Image:
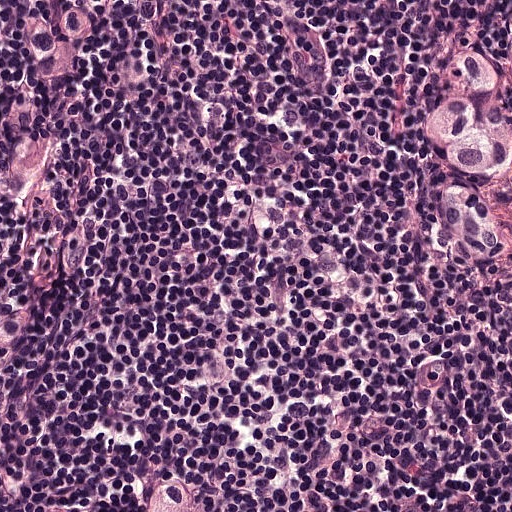
H&E-stained section of a sentinel lymph node (breast cancer), from a whole-slide image, viewed at about 20×: the field is about 0.25 mm across.
Question:
Does this lymph node field contain metastatic tumour?
Answer:
Yes.
Tumour region outline (a closed clockwise path, crop pixels): (511, 0), (511, 180), (500, 171), (441, 168), (427, 156), (418, 129), (418, 98), (424, 82), (463, 15), (479, 1).
The annotated tumour makes up about 5% of the crop.